This is a crop of a whole-slide image: an H&E-stained breast-cancer sentinel lymph node section at roughly 10× magnification (the crop spans about 0.46 mm).
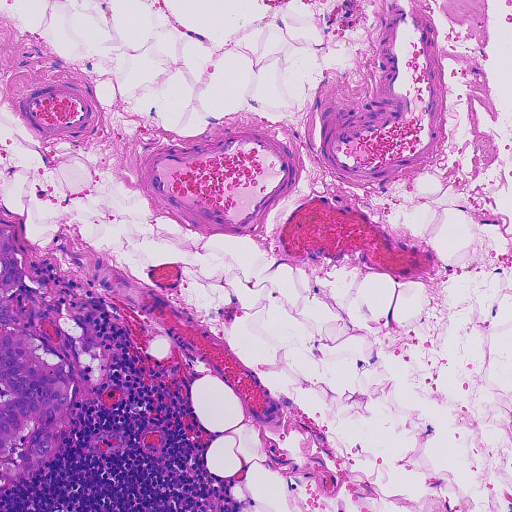
Metastatic tumour outline, simplified to 19 points and listed clockwise in crop pixels (x, y): (0, 234), (7, 234), (25, 272), (20, 289), (6, 301), (11, 322), (1, 330), (28, 332), (34, 351), (51, 366), (62, 363), (68, 398), (58, 445), (48, 460), (32, 472), (21, 473), (18, 453), (23, 443), (1, 456).
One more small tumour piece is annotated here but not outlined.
About 5% of this field is tumour.